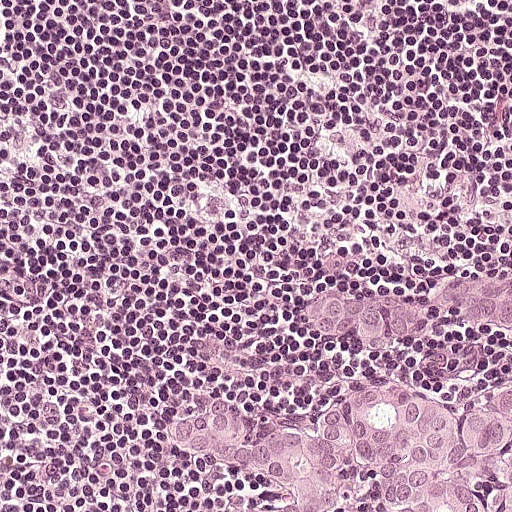
This is a crop of a whole-slide image: an H&E-stained breast-cancer sentinel lymph node section at roughly 20× magnification (the crop spans about 0.25 mm).
One metastatic tumour region; its boundary, reduced to 16 corners and listed clockwise: (463, 256), (508, 271), (511, 511), (224, 511), (220, 470), (166, 440), (208, 405), (252, 406), (270, 418), (311, 410), (334, 370), (332, 349), (308, 322), (306, 303), (318, 288), (411, 293).
About 20% of the image area is annotated as tumour.